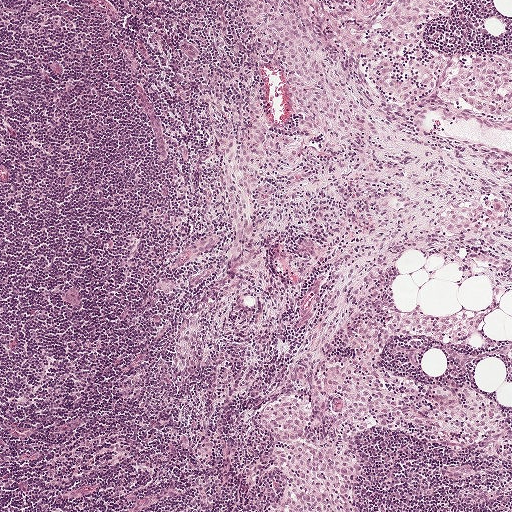
H&E-stained section of a sentinel lymph node (breast cancer), from a whole-slide image, viewed at about 5×: the field is about 1 mm across.
Metastatic tumour outline, simplified to 22 points and listed clockwise in crop pixels (x, y): (247, 0), (286, 0), (311, 15), (322, 34), (327, 61), (336, 83), (343, 93), (348, 93), (346, 104), (340, 106), (336, 121), (330, 123), (321, 116), (308, 127), (298, 124), (293, 116), (289, 70), (272, 58), (258, 38), (237, 24), (239, 17), (248, 9).
About 5% of the image area is annotated as tumour.